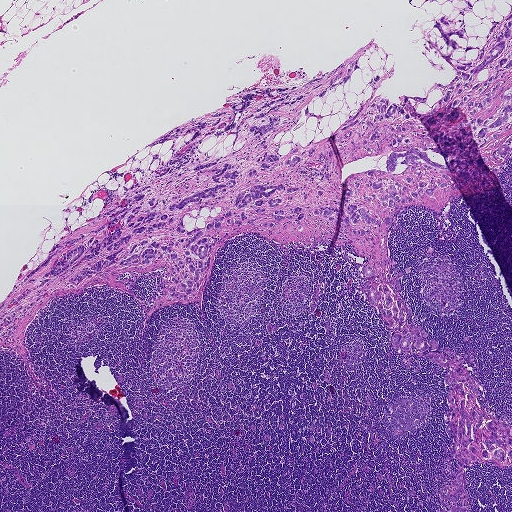
This is a crop of a whole-slide image: an H&E-stained breast-cancer sentinel lymph node section at roughly 2.5× magnification (the crop spans about 1.9 mm).
Metastatic tumour is annotated in this field.
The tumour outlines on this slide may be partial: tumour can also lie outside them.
Outlines of two tumour regions, largest first (closed clockwise paths, crop pixels): region 1: (457, 0), (478, 0), (462, 46), (511, 3), (498, 187), (399, 208), (387, 238), (409, 323), (511, 426), (511, 466), (462, 466), (468, 511), (451, 511), (445, 496), (452, 370), (392, 348), (370, 259), (243, 232), (204, 290), (87, 282), (0, 341), (24, 275), (171, 154), (145, 145), (357, 59), (346, 83), (310, 101), (322, 118), (304, 115), (307, 102), (274, 135), (284, 155), (353, 116), (372, 76), (396, 104), (455, 77), (426, 39), (445, 54), (430, 30); region 2: (408, 0), (412, 0), (412, 4), (415, 6), (420, 5), (422, 2), (424, 0), (437, 0), (438, 3), (429, 1), (425, 3), (420, 8), (415, 8), (411, 6), (408, 3).
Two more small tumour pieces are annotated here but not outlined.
About 25% of the image area is annotated as tumour.